Question: 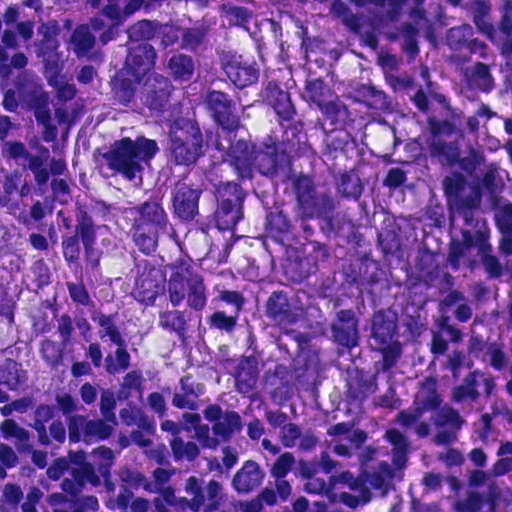
At roughly what magnification is this field shown?

Choices:
 (A) about 40×
 (B) about 2.5×
 (C) about 5×
 (D) about 20×
 (E) about 10×

Answer: (A) about 40×
This is a crop of a whole-slide image: an H&E-stained breast-cancer sentinel lymph node section at roughly 40× magnification (the crop spans about 0.12 mm).
Metastatic tumour outline, simplified to 21 points and listed clockwise in crop pixels (x, y): (146, 0), (295, 0), (410, 89), (438, 148), (445, 270), (429, 389), (379, 422), (323, 434), (204, 411), (155, 379), (80, 301), (76, 359), (30, 395), (0, 391), (0, 208), (37, 221), (70, 264), (86, 194), (59, 141), (97, 96), (107, 37).
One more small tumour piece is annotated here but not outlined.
The annotated tumour makes up about 55% of the crop.